Question: 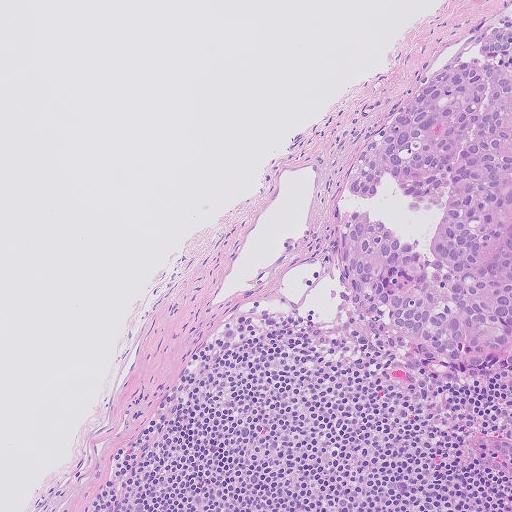
A 0.51-mm field of an H&E-stained sentinel lymph node from a breast-cancer patient (whole-slide image), shown at about 10×.
Roughly what share of this field is metastatic tumour?

Choices:
 (A) about 5% or less
 (B) about 50% or more
 (C) none: no tumour is outlined
 (D) about 25% to 45%
 (E) about 10% to 20%

Answer: (E) about 10% to 20%
About 20% of the field is tumour.
One metastatic tumour region; its boundary, reduced to 8 corners and listed clockwise: (511, 30), (511, 375), (490, 381), (376, 350), (340, 290), (344, 196), (363, 153), (462, 46).